Question: 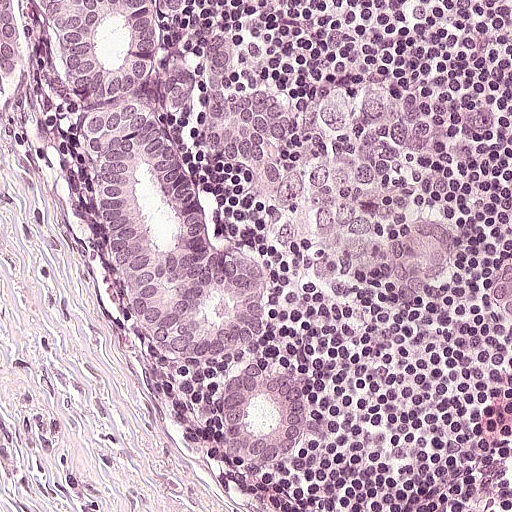
H&E-stained section of a sentinel lymph node (breast cancer), from a whole-slide image, viewed at about 20×: the field is about 0.25 mm across.
Estimate the proportion of this field that is metastatic tumour.

Choices:
 (A) about 10% to 20%
 (B) about 25% to 45%
 (C) about 5% or less
 (D) about 50% or more
 (E) none: no tumour is outlined

Answer: (B) about 25% to 45%
About 35% of the field is tumour.
Boundaries of four metastatic tumour regions, simplified and listed clockwise, largest first: region 1: (0, 0), (300, 0), (273, 18), (218, 18), (221, 60), (299, 122), (290, 160), (251, 172), (194, 154), (214, 220), (251, 238), (277, 279), (271, 338), (311, 383), (297, 459), (262, 464), (232, 452), (188, 376), (116, 320), (82, 233), (77, 162), (44, 85), (36, 79), (6, 102); region 2: (334, 86), (360, 100), (368, 88), (382, 88), (409, 117), (409, 142), (394, 171), (369, 186), (334, 184), (372, 222), (372, 247), (363, 256), (306, 236), (288, 244), (274, 238), (280, 213), (276, 186), (292, 167), (328, 147), (319, 110); region 3: (420, 219), (440, 219), (453, 224), (456, 238), (453, 258), (446, 262), (440, 276), (432, 279), (417, 299), (408, 300), (397, 297), (388, 257), (390, 240), (412, 228); region 4: (511, 255), (511, 317), (506, 314), (500, 307), (498, 306), (494, 296), (492, 287), (494, 279), (497, 272), (502, 266), (506, 258).